Image:
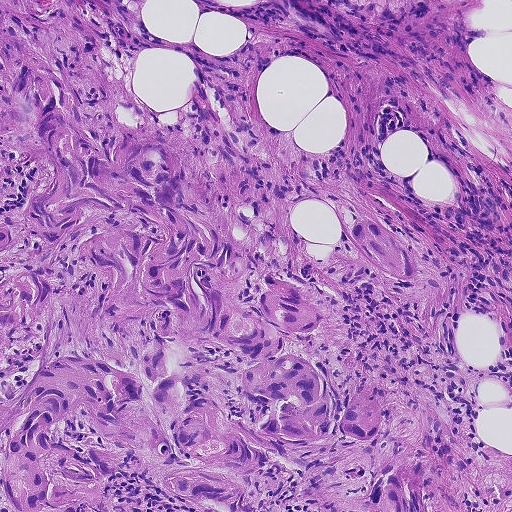
H&E-stained section of a sentinel lymph node (breast cancer), from a whole-slide image, viewed at about 10×: the field is about 0.46 mm across.
Question:
Where is the metastatic tumour in this field? Give each region's outline as (x, y) pixel points.
Answer:
One metastatic tumour region; its boundary, reduced to 23 corners and listed clockwise: (0, 6), (107, 91), (116, 135), (170, 147), (244, 252), (227, 300), (243, 309), (292, 230), (318, 261), (350, 241), (334, 206), (394, 232), (442, 291), (330, 269), (305, 293), (325, 326), (293, 342), (343, 396), (410, 382), (456, 440), (511, 451), (511, 511), (0, 511).
About 55% of this field is tumour.